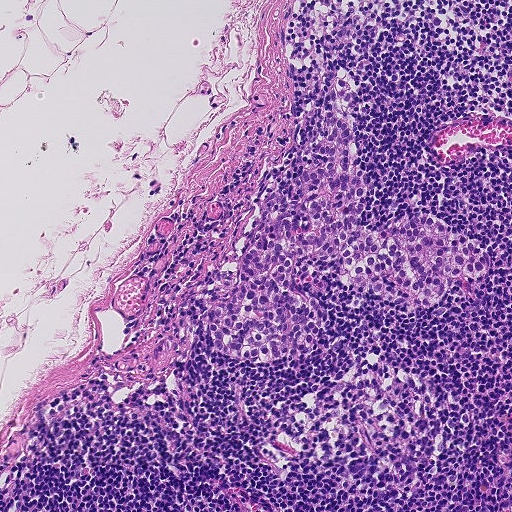
A 0.46-mm field of an H&E-stained sentinel lymph node from a breast-cancer patient (whole-slide image), shown at about 10×.
The outlined metastatic tumour's edge, as a closed clockwise path of 22 points: (340, 66), (356, 87), (359, 222), (373, 232), (429, 214), (483, 242), (489, 268), (415, 313), (369, 291), (345, 307), (333, 282), (300, 364), (227, 358), (210, 339), (210, 302), (237, 279), (252, 200), (275, 181), (299, 198), (301, 155), (325, 166), (313, 147).
About 15% of this field is tumour.